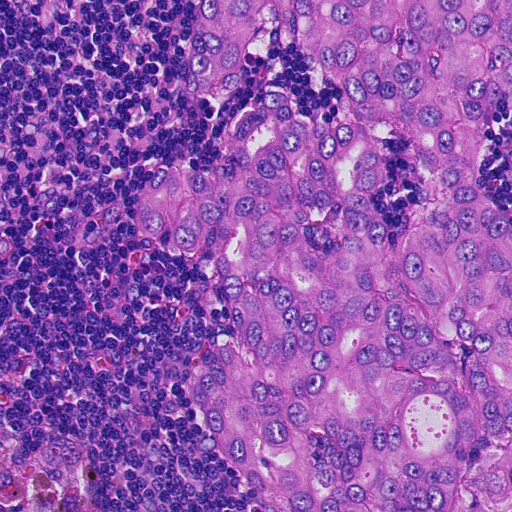
A 0.23-mm field of an H&E-stained sentinel lymph node from a breast-cancer patient (whole-slide image), shown at about 20×.
One metastatic tumour region; its boundary, reduced to 23 corners and listed clockwise: (200, 0), (511, 0), (511, 511), (269, 511), (210, 450), (188, 386), (218, 306), (209, 284), (128, 218), (84, 248), (73, 228), (172, 162), (211, 162), (258, 94), (279, 90), (310, 120), (332, 117), (338, 97), (284, 28), (262, 30), (264, 74), (205, 96), (182, 60).
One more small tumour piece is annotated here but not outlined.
About 60% of this field is tumour.